Question: 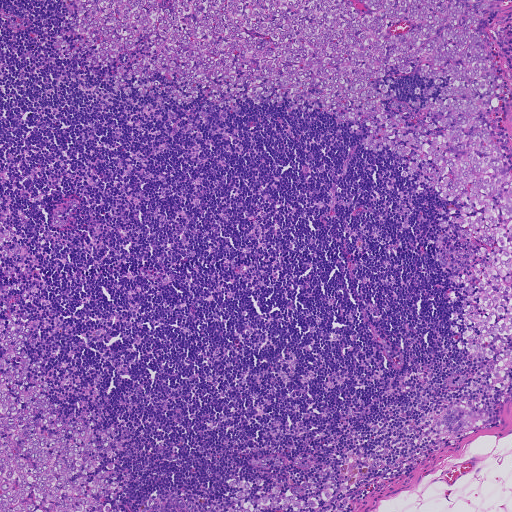
Which magnification is this H&E lymph node field most likely shown at?

Choices:
 (A) about 10×
 (B) about 2.5×
 (C) about 40×
 (D) about 5×
 (E) about 20×

Answer: (D) about 5×
Lymph node section stained with H&E, from a whole-slide image of a breast-cancer sentinel node. Magnification about 5×, about 0.93 mm across the frame.
Four metastatic tumour regions, each outlined as a closed clockwise path in crop pixels (x, y), largest first: region 1: (501, 0), (478, 28), (509, 95), (498, 134), (511, 168), (504, 383), (487, 390), (488, 360), (461, 349), (449, 327), (465, 288), (450, 279), (484, 248), (448, 220), (456, 206), (402, 177), (406, 157), (367, 151), (360, 122), (354, 132), (352, 122), (294, 111), (284, 98), (214, 104), (202, 120), (200, 85), (183, 106), (162, 88), (120, 94), (104, 79), (146, 50), (148, 39), (99, 67), (83, 48), (64, 58), (52, 41), (67, 6); region 2: (0, 223), (22, 251), (3, 259), (2, 281), (15, 281), (14, 290), (29, 298), (8, 297), (3, 309), (32, 327), (26, 348), (45, 366), (49, 399), (98, 438), (106, 429), (119, 433), (115, 458), (106, 457), (88, 482), (117, 468), (122, 489), (114, 509), (121, 510), (0, 511); region 3: (256, 476), (264, 479), (264, 486), (258, 487), (253, 485), (249, 499), (263, 496), (268, 491), (270, 484), (277, 483), (285, 495), (292, 494), (297, 498), (312, 498), (324, 490), (321, 484), (328, 482), (333, 487), (333, 494), (308, 511), (224, 511), (235, 505), (237, 498), (235, 491), (242, 489), (228, 485), (228, 478), (234, 477), (251, 481); region 4: (450, 407), (463, 408), (474, 413), (473, 422), (459, 432), (447, 432), (435, 424), (437, 417).
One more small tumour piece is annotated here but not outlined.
Tumour covers about 30% of the frame.